A 0.12-mm field of an H&E-stained sentinel lymph node from a breast-cancer patient (whole-slide image), shown at about 40×.
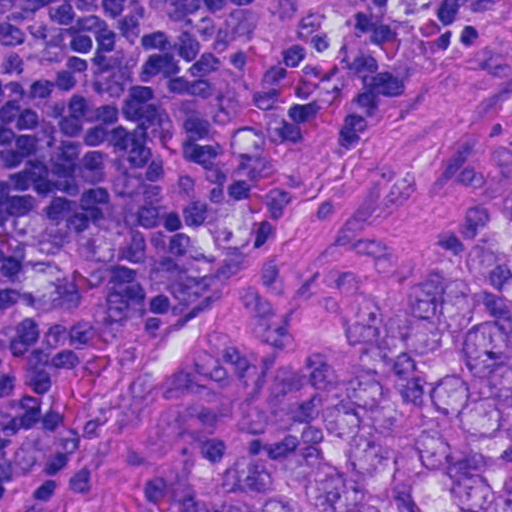
Three metastatic tumour regions, each outlined as a closed clockwise path in crop pixels (x, y), largest first: region 1: (511, 209), (511, 511), (197, 511), (276, 443), (446, 255); region 2: (110, 194), (136, 227), (120, 283), (44, 328), (7, 315), (0, 288), (0, 253), (11, 200); region 3: (258, 106), (291, 127), (285, 213), (243, 259), (201, 255), (207, 125).
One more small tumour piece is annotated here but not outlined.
About 30% of this field is tumour.